A 0.93-mm field of an H&E-stained sentinel lymph node from a breast-cancer patient (whole-slide image), shown at about 5×.
Question: 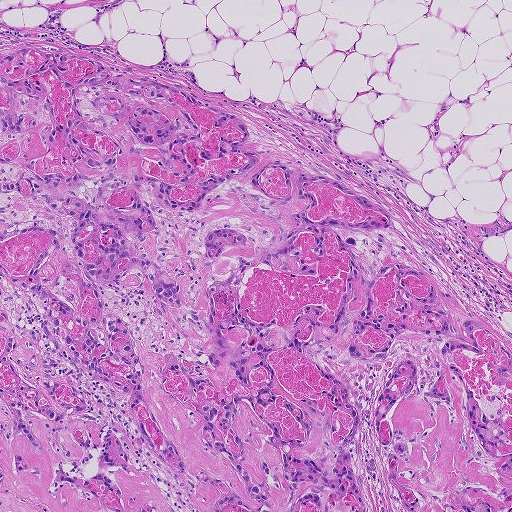
Estimate the proportion of this field that is metastatic tumour.

Choices:
 (A) about 25% to 45%
 (B) about 10% to 20%
 (C) none: no tumour is outlined
 (D) about 5% or less
 (E) about 50% or more

Answer: (E) about 50% or more
About 70% of the field is tumour.
Tumour region outline (a closed clockwise path, crop pixels): (72, 50), (113, 75), (173, 86), (242, 118), (248, 141), (385, 210), (452, 305), (504, 339), (511, 511), (0, 511), (0, 54).